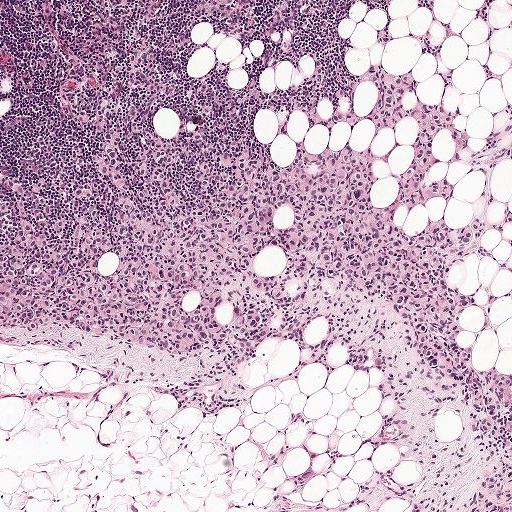
This is a crop of a whole-slide image: an H&E-stained breast-cancer sentinel lymph node section at roughly 5× magnification (the crop spans about 1 mm).
Two metastatic tumour regions, each outlined as a closed clockwise path in crop pixels (x, y), largest first: region 1: (410, 68), (465, 136), (432, 164), (459, 226), (511, 101), (484, 214), (509, 203), (511, 248), (440, 271), (494, 294), (484, 305), (461, 304), (454, 335), (511, 374), (511, 511), (459, 511), (486, 473), (479, 420), (363, 302), (324, 304), (318, 370), (279, 340), (229, 373), (181, 344), (1, 328), (0, 169), (20, 158), (73, 167), (103, 136), (194, 130), (288, 164), (274, 122), (290, 109), (283, 133), (314, 152), (366, 145), (379, 204), (418, 123), (312, 116), (342, 78); region 2: (499, 260), (504, 260), (511, 264), (511, 298), (504, 297), (502, 295), (502, 290), (504, 285), (508, 281), (508, 275), (506, 271), (497, 266), (496, 264), (497, 261).
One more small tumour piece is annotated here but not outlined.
About 40% of the image area is annotated as tumour.